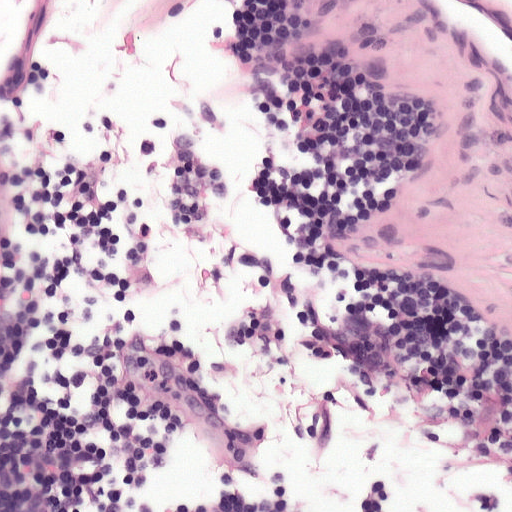
A 0.25-mm field of an H&E-stained sentinel lymph node from a breast-cancer patient (whole-slide image), shown at about 20×.